Question: 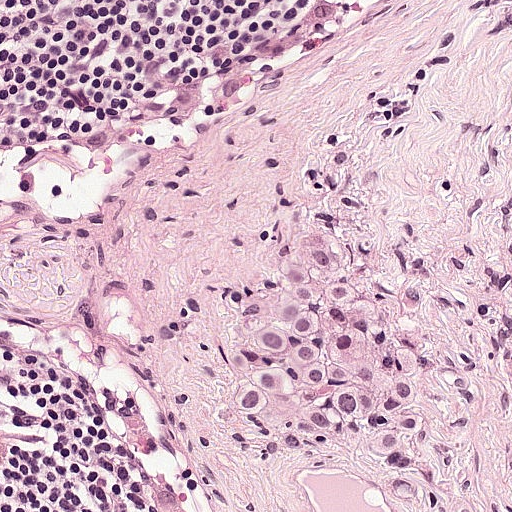
H&E-stained section of a sentinel lymph node (breast cancer), from a whole-slide image, viewed at about 20×: the field is about 0.25 mm across.
About how much of this crop is taken up by metastatic carcinoma?

Choices:
 (A) about 25% to 45%
 (B) about 5% or less
 (C) about 50% or more
 (D) none: no tumour is outlined
 (E) about 10% to 20%

Answer: (E) about 10% to 20%
About 20% of the field is tumour.
Tumour region outline (a closed clockwise path, crop pixels): (312, 227), (366, 248), (407, 288), (451, 366), (511, 400), (511, 511), (398, 511), (376, 486), (324, 458), (212, 425), (232, 305), (272, 247).